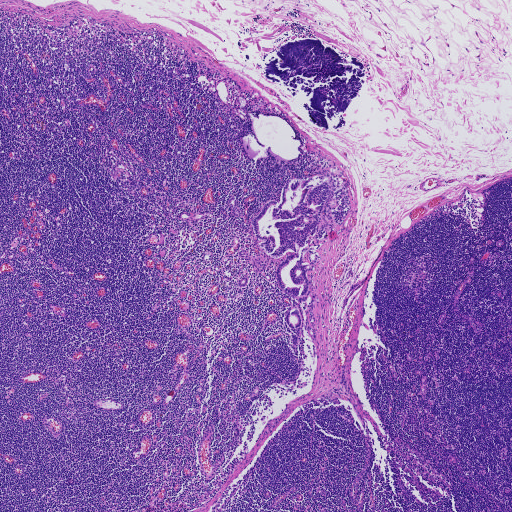
H&E-stained section of a sentinel lymph node (breast cancer), from a whole-slide image, viewed at about 2.5×: the field is about 1.9 mm across.
Outlines of six tumour regions, largest first (closed clockwise paths, crop pixels): region 1: (332, 163), (330, 172), (337, 204), (334, 212), (335, 227), (315, 251), (321, 258), (315, 270), (307, 272), (312, 303), (305, 310), (278, 285), (279, 264), (294, 252), (289, 250), (284, 256), (272, 258), (259, 246), (252, 222), (266, 203), (270, 200), (279, 203), (289, 178), (307, 177); region 2: (297, 306), (302, 318), (302, 323), (298, 346), (295, 347), (293, 345), (291, 335), (292, 334), (296, 335), (297, 330), (290, 328), (286, 320), (287, 311), (290, 308); region 3: (259, 254), (264, 260), (266, 263), (266, 267), (264, 270), (261, 271), (257, 270), (255, 268), (252, 262), (256, 256); region 4: (235, 197), (237, 201), (236, 204), (242, 214), (239, 216), (235, 216), (232, 214), (231, 207), (229, 204), (228, 200), (231, 198); region 5: (309, 326), (314, 329), (316, 333), (316, 338), (314, 342), (308, 335); region 6: (310, 309), (313, 312), (314, 317), (315, 321), (314, 325), (310, 323), (308, 319).
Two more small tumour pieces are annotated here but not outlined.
The annotated tumour makes up about 5% of the crop.